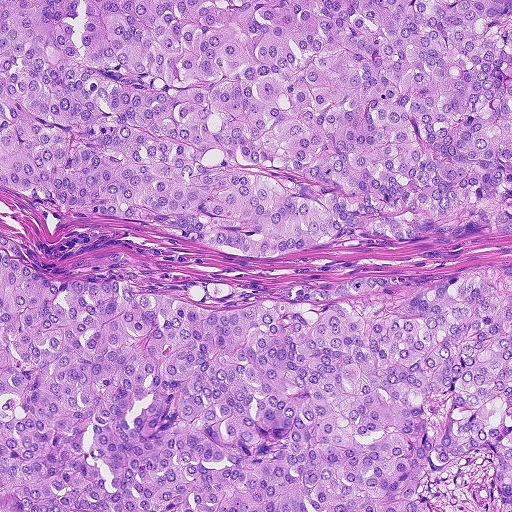
H&E-stained section of a sentinel lymph node (breast cancer), from a whole-slide image, viewed at about 10×: the field is about 0.46 mm across.
This field holds annotated metastatic tumour.
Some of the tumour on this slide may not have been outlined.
Boundaries of two metastatic tumour regions, simplified and listed clockwise, largest first: region 1: (0, 228), (48, 273), (65, 278), (123, 251), (155, 289), (215, 307), (356, 274), (511, 262), (511, 511), (0, 511); region 2: (0, 0), (511, 0), (511, 233), (242, 259), (131, 219), (49, 216), (0, 186).
About 90% of the image area is annotated as tumour.